H&E-stained section of a sentinel lymph node (breast cancer), from a whole-slide image, viewed at about 20×: the field is about 0.25 mm across.
Image:
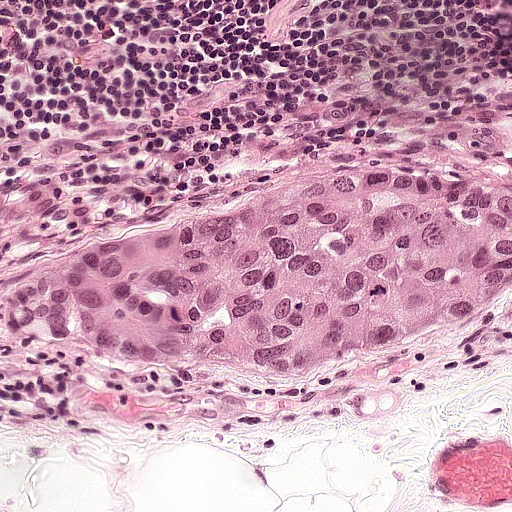
Question:
Where is the metastatic tumour in this field?
Answer:
One metastatic tumour region; its boundary, reduced to 11 corners and listed clockwise: (310, 163), (380, 163), (511, 201), (511, 317), (478, 344), (310, 410), (248, 410), (121, 383), (14, 310), (8, 276), (35, 242).
About 35% of the image area is annotated as tumour.